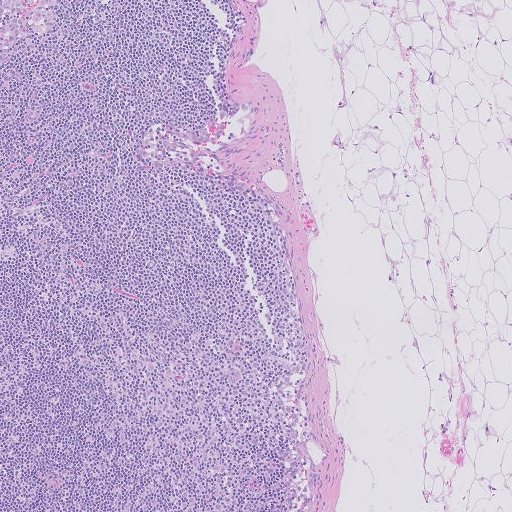
This is a crop of a whole-slide image: an H&E-stained breast-cancer sentinel lymph node section at roughly 5× magnification (the crop spans about 1.0 mm).